H&E-stained section of a sentinel lymph node (breast cancer), from a whole-slide image, viewed at about 10×: the field is about 0.5 mm across.
Image:
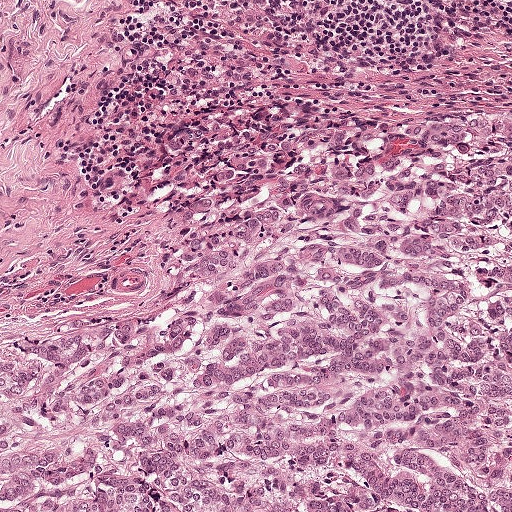
Question:
Outline the metastatic carcinoma in this image, as closed paths of (x, y) pixel coordinates.
Answer:
Metastatic tumour outline, simplified to 7 points and listed clockwise in crop pixels (x, y): (509, 138), (511, 511), (0, 511), (0, 325), (168, 260), (234, 214), (392, 143).
The annotated tumour makes up about 60% of the crop.